This is a crop of a whole-slide image: an H&E-stained breast-cancer sentinel lymph node section at roughly 20× magnification (the crop spans about 0.25 mm).
Image:
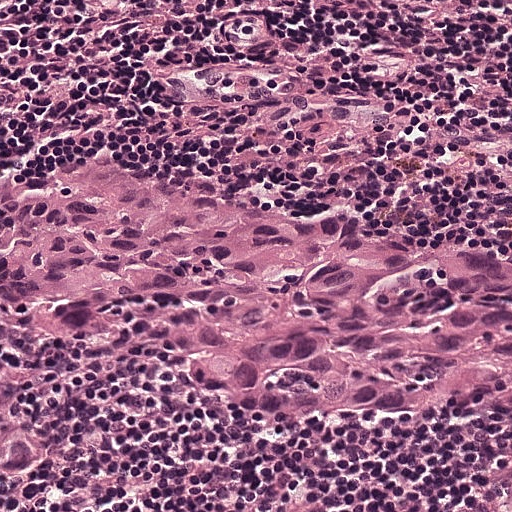
Question:
Does this lymph node field contain metastatic tumour?
Answer:
Yes.
One metastatic tumour region; its boundary, reduced to 6 corners and listed clockwise: (57, 109), (237, 182), (504, 242), (511, 511), (0, 511), (0, 150).
About 65% of the image area is annotated as tumour.